Image:
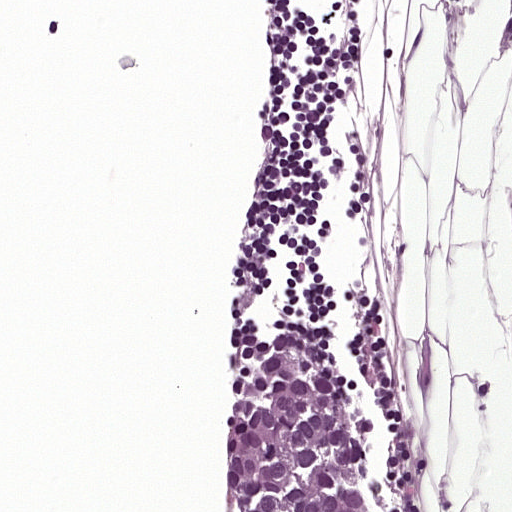
This is a crop of a whole-slide image: an H&E-stained breast-cancer sentinel lymph node section at roughly 20× magnification (the crop spans about 0.25 mm).
Question:
Trace the edge of each tumour region in this crop, as (x, y) pixel points.
Answer:
Tumour region outline (a closed clockwise path, crop pixels): (306, 318), (332, 333), (359, 376), (372, 424), (368, 474), (376, 511), (231, 511), (218, 412), (225, 364), (256, 322).
Tumour covers about 10% of the frame.